This is a crop of a whole-slide image: an H&E-stained breast-cancer sentinel lymph node section at roughly 5× magnification (the crop spans about 0.93 mm).
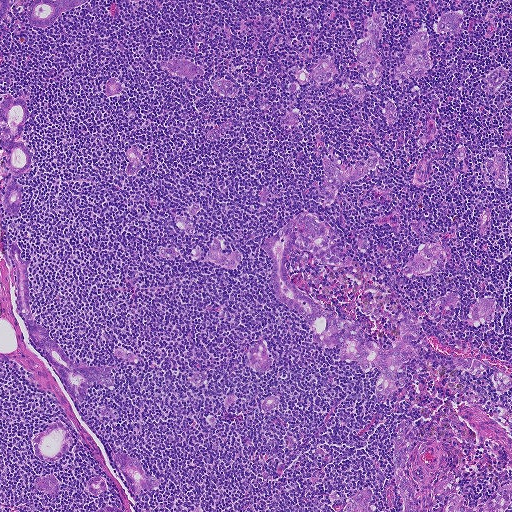
Question: Where is the metastatic tumour in this field? Give each region's outline as (x, y) pixel points.
Answer: The eight largest tumour regions' boundaries, simplified and listed clockwise, largest first: region 1: (298, 213), (306, 213), (321, 218), (344, 259), (327, 264), (293, 243), (284, 263), (295, 287), (335, 317), (358, 323), (380, 347), (395, 343), (399, 327), (412, 321), (438, 353), (477, 360), (494, 377), (511, 378), (511, 386), (497, 395), (487, 373), (474, 376), (418, 356), (406, 366), (401, 390), (380, 402), (380, 370), (372, 366), (366, 375), (358, 362), (344, 361), (339, 347), (318, 346), (295, 310), (273, 294), (272, 262), (263, 248); region 2: (15, 242), (20, 247), (21, 259), (31, 259), (28, 293), (34, 321), (46, 328), (52, 341), (74, 363), (116, 367), (107, 373), (113, 384), (106, 387), (93, 382), (82, 400), (76, 401), (70, 398), (56, 373), (32, 347), (28, 326), (16, 309), (16, 283), (10, 255); region 3: (403, 419), (411, 427), (416, 429), (417, 435), (405, 468), (406, 474), (412, 478), (428, 483), (445, 479), (448, 474), (453, 476), (450, 488), (459, 494), (464, 504), (469, 507), (486, 502), (502, 486), (508, 485), (511, 487), (511, 499), (494, 511), (445, 511), (445, 495), (430, 487), (418, 486), (415, 492), (417, 497), (422, 500), (420, 511), (402, 511), (401, 496), (392, 462), (395, 434); region 4: (5, 94), (15, 99), (21, 98), (26, 102), (30, 114), (23, 123), (23, 131), (15, 141), (26, 147), (31, 158), (28, 169), (14, 181), (21, 184), (24, 196), (18, 214), (12, 215), (6, 212), (3, 200), (9, 176), (5, 151), (0, 148), (0, 102), (4, 100); region 5: (380, 12), (385, 18), (384, 24), (376, 44), (380, 72), (377, 86), (370, 86), (364, 82), (353, 50), (354, 43), (367, 36), (365, 25), (366, 18), (372, 13); region 6: (322, 155), (341, 162), (342, 169), (369, 157), (377, 156), (377, 164), (373, 169), (342, 186), (335, 199), (330, 202), (323, 200), (320, 186), (326, 173); region 7: (422, 30), (428, 34), (429, 55), (433, 60), (433, 67), (429, 72), (402, 80), (395, 80), (394, 74), (401, 54), (412, 36); region 8: (58, 421), (64, 425), (69, 446), (66, 453), (55, 461), (42, 460), (36, 456), (33, 449), (33, 441), (40, 432).
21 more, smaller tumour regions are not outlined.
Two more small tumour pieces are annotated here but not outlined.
Tumour covers about 15% of the frame.